Question: 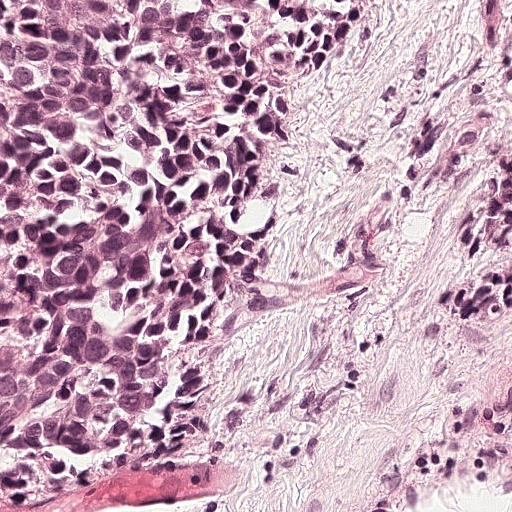
This is a crop of a whole-slide image: an H&E-stained breast-cancer sentinel lymph node section at roughly 20× magnification (the crop spans about 0.25 mm).
About how much of this crop is taken up by metastatic carcinoma?

Choices:
 (A) about 10% to 20%
 (B) about 50% or more
 (C) about 5% or less
 (D) none: no tumour is outlined
 (E) about 25% to 45%

Answer: (E) about 25% to 45%
About 45% of the field is tumour.
One metastatic tumour region; its boundary, reduced to 9 corners and listed clockwise: (0, 0), (386, 0), (358, 44), (278, 118), (244, 246), (241, 332), (217, 374), (109, 440), (2, 449).